Image:
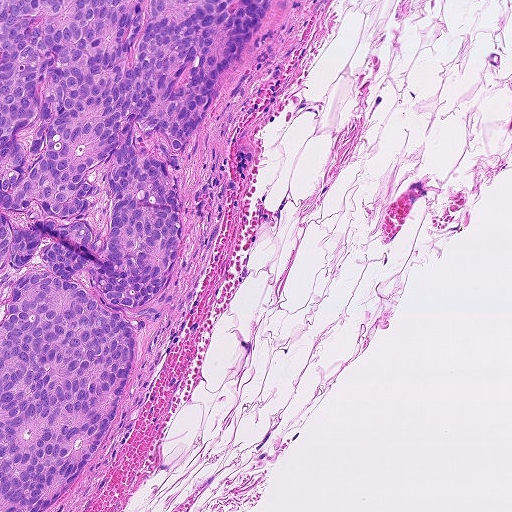
A 0.46-mm field of an H&E-stained sentinel lymph node from a breast-cancer patient (whole-slide image), shown at about 10×.
Question:
Which parts of this field are metastatic tumour?
Answer:
The outlined metastatic tumour's edge, as a closed clockwise path of 10 points: (0, 0), (284, 0), (184, 155), (182, 239), (164, 298), (127, 320), (137, 359), (106, 444), (50, 507), (0, 511).
About 35% of this field is tumour.